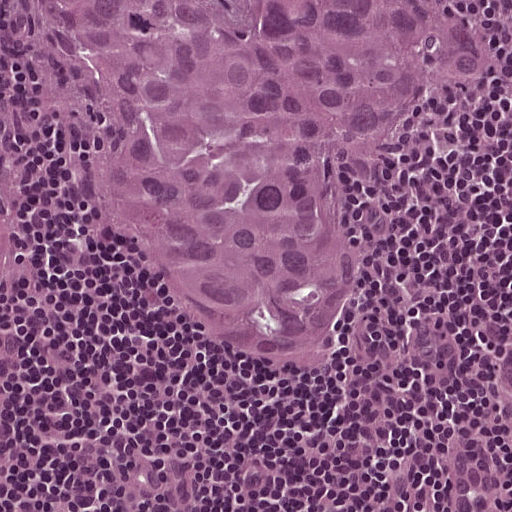
This is a crop of a whole-slide image: an H&E-stained breast-cancer sentinel lymph node section at roughly 20× magnification (the crop spans about 0.25 mm).
Boundaries of two metastatic tumour regions, simplified and listed clockwise, largest first: region 1: (0, 0), (453, 0), (480, 16), (511, 83), (442, 78), (444, 100), (412, 168), (336, 170), (362, 232), (366, 308), (322, 368), (244, 366), (178, 326), (82, 209), (41, 59); region 2: (0, 179), (20, 208), (29, 284), (0, 311).
About 45% of this field is tumour.